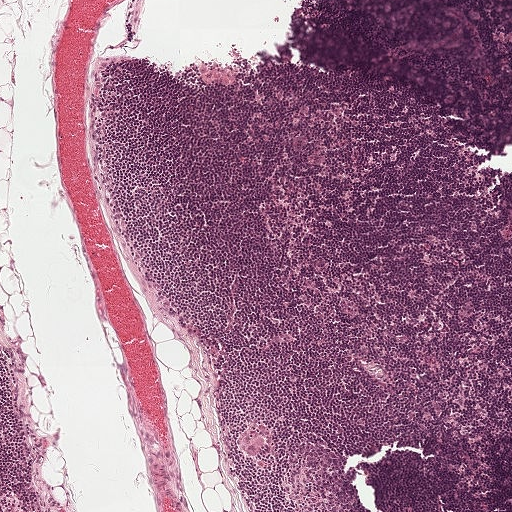
A 1-mm field of an H&E-stained sentinel lymph node from a breast-cancer patient (whole-slide image), shown at about 5×.